Lymph node section stained with H&E, from a whole-slide image of a breast-cancer sentinel node. Magnification about 40×, about 0.12 mm across the frame.
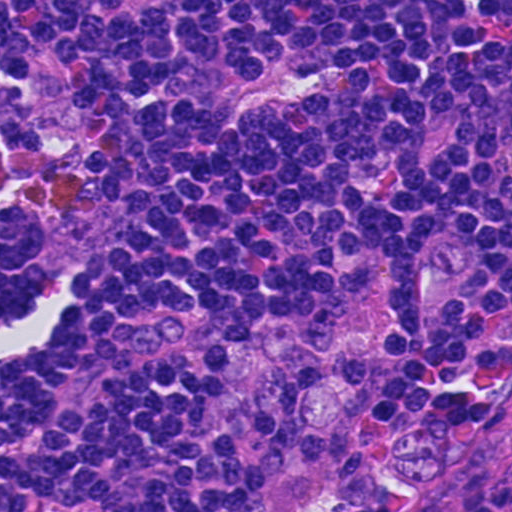
Metastatic tumour outline, simplified to 7 points and listed clockwise in crop pixels (x, y): (270, 310), (460, 414), (460, 459), (423, 491), (370, 484), (296, 460), (205, 392).
The annotated tumour makes up about 10% of the crop.